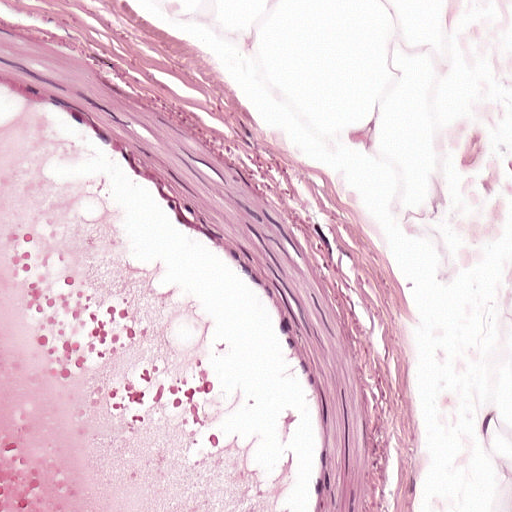
H&E-stained section of a sentinel lymph node (breast cancer), from a whole-slide image, viewed at about 20×: the field is about 0.25 mm across.